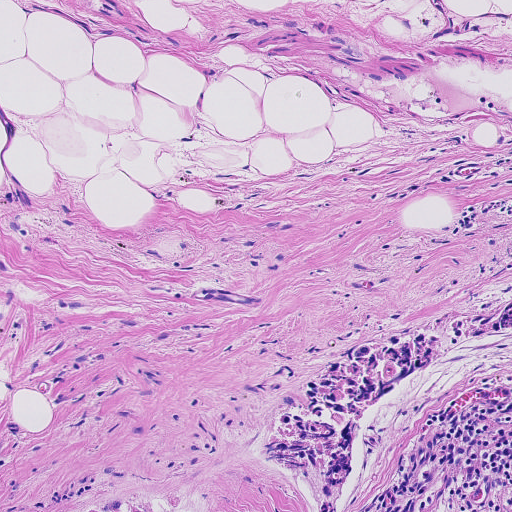
A 0.46-mm field of an H&E-stained sentinel lymph node from a breast-cancer patient (whole-slide image), shown at about 10×.
Outlines of two tumour regions, largest first (closed clockwise paths, crop pixels): region 1: (511, 296), (511, 329), (457, 351), (411, 386), (384, 397), (361, 474), (360, 502), (352, 511), (316, 511), (301, 488), (260, 460), (271, 422), (324, 367), (352, 347), (398, 328); region 2: (119, 494), (144, 495), (167, 508), (170, 511), (73, 511).
About 10% of the image area is annotated as tumour.